Image:
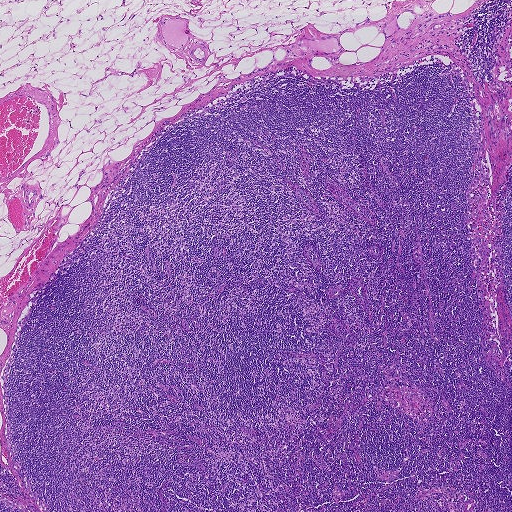
A 1.9-mm field of an H&E-stained sentinel lymph node from a breast-cancer patient (whole-slide image), shown at about 2.5×.
Question:
Is there metastatic carcinoma in this field?
Answer:
No: no metastatic tumour is outlined anywhere in this field.